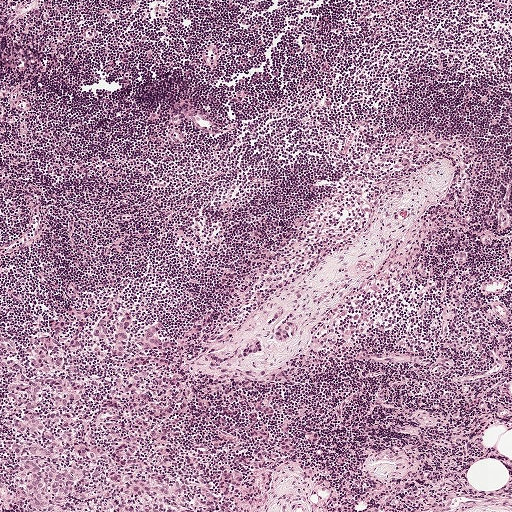
H&E-stained section of a sentinel lymph node (breast cancer), from a whole-slide image, viewed at about 5×: the field is about 1 mm across.
Outlines of three tumour regions, largest first (closed clockwise paths, crop pixels): region 1: (106, 309), (138, 315), (138, 345), (145, 326), (165, 321), (170, 326), (161, 335), (189, 341), (186, 362), (195, 406), (172, 461), (191, 488), (188, 506), (200, 511), (26, 511), (14, 485), (18, 433), (0, 362), (18, 362), (35, 376), (38, 336), (94, 333); region 2: (258, 339), (262, 340), (263, 346), (263, 349), (259, 352), (252, 353), (247, 357), (243, 358), (239, 358), (238, 356), (238, 350), (242, 349), (244, 345), (247, 342); region 3: (283, 321), (290, 326), (291, 338), (286, 341), (283, 341), (277, 339), (275, 334), (274, 330), (276, 327).
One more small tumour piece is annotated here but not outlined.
About 10% of the image area is annotated as tumour.